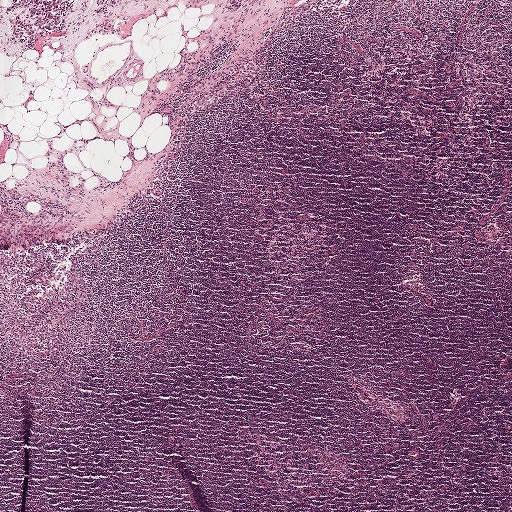
This is a crop of a whole-slide image: an H&E-stained breast-cancer sentinel lymph node section at roughly 2.5× magnification (the crop spans about 2.0 mm).
Question: Does this lymph node field contain metastatic tumour?
Answer: Yes.
Outlines of two tumour regions, largest first (closed clockwise paths, crop pixels): region 1: (8, 0), (70, 0), (69, 15), (64, 23), (51, 29), (37, 29), (31, 36), (19, 37), (12, 34), (10, 24), (13, 16), (23, 10), (23, 8), (9, 12), (3, 12), (11, 5); region 2: (229, 0), (249, 0), (246, 5), (240, 9), (227, 11), (224, 6).
Under 5% of the image area is annotated as tumour.